Question: 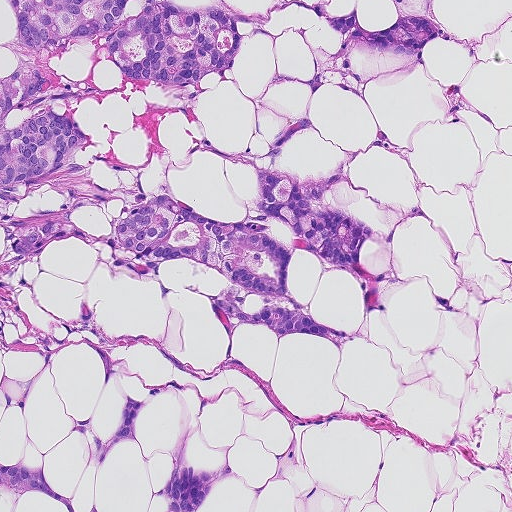
A 0.46-mm field of an H&E-stained sentinel lymph node from a breast-cancer patient (whole-slide image), shown at about 10×.
Roughly what share of this field is metastatic tumour?

Choices:
 (A) none: no tumour is outlined
 (B) about 5% or less
 (C) about 50% or more
 (D) about 10% to 20%
 (E) about 25% to 45%

Answer: (E) about 25% to 45%
Three metastatic tumour regions, each outlined as a closed clockwise path in crop pixels (x, y), largest first: region 1: (0, 0), (323, 0), (381, 32), (433, 0), (471, 46), (362, 96), (269, 88), (310, 47), (336, 54), (298, 8), (192, 86), (123, 75), (102, 35), (46, 62), (111, 93), (74, 114), (102, 187), (246, 222), (297, 118), (278, 172), (360, 158), (322, 194), (377, 232), (386, 312), (312, 255), (287, 270), (340, 352), (217, 326), (228, 282), (193, 262), (160, 293), (78, 239), (7, 259); region 2: (128, 393), (150, 404), (139, 413), (137, 426), (156, 492), (171, 469), (174, 448), (194, 468), (220, 470), (228, 465), (234, 474), (211, 487), (200, 511), (169, 511), (164, 502), (150, 504), (147, 511), (67, 511), (57, 498), (31, 492), (18, 498), (13, 511), (4, 511), (12, 496), (0, 488), (0, 464), (17, 464), (21, 460), (32, 470), (41, 468), (56, 492), (69, 498), (90, 442), (69, 421), (92, 419), (97, 432), (110, 436), (119, 424); region 3: (0, 331), (3, 347), (4, 374), (16, 380), (30, 377), (42, 370), (53, 358), (47, 370), (26, 406), (21, 411), (8, 410), (2, 405), (0, 398).
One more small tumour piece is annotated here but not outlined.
About 30% of the field is tumour.